Question: 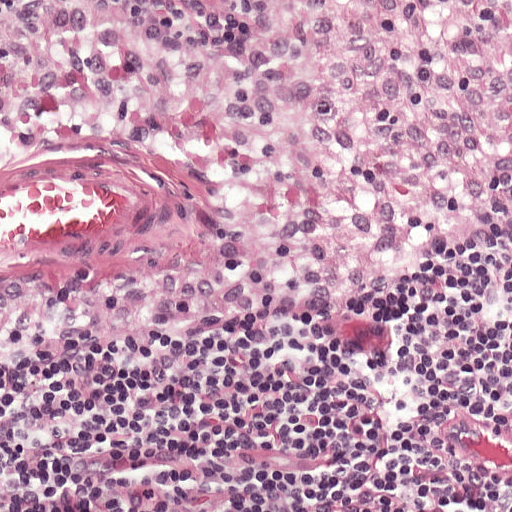
At roughly what magnification is this field shown?

Choices:
 (A) about 2.5×
 (B) about 20×
 (C) about 40×
 (D) about 5×
 (E) about 10×

Answer: (B) about 20×
A 0.25-mm field of an H&E-stained sentinel lymph node from a breast-cancer patient (whole-slide image), shown at about 20×.